Question: 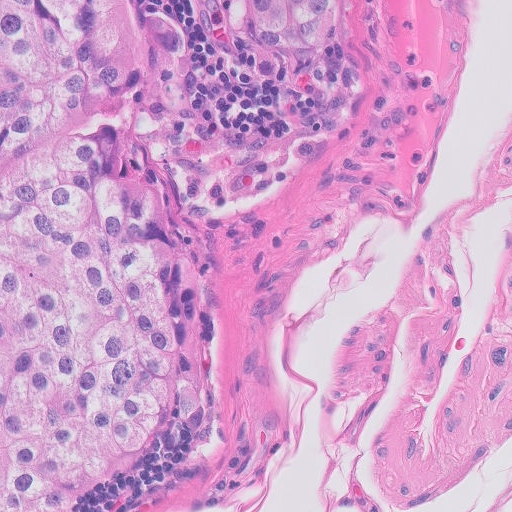
Lymph node section stained with H&E, from a whole-slide image of a breast-cancer sentinel node. Magnification about 20×, about 0.26 mm across the frame.
Estimate the proportion of this field that is metastatic tumour.

Choices:
 (A) about 5% or less
 (B) about 10% to 20%
 (C) about 25% to 45%
 (D) none: no tumour is outlined
 (E) about 50% or more

Answer: (C) about 25% to 45%
About 35% of the field is tumour.
Metastatic tumour outline, simplified to 9 points and listed clockwise in crop pixels (x, y): (0, 0), (290, 0), (297, 17), (186, 36), (214, 148), (180, 256), (208, 370), (84, 511), (0, 511).